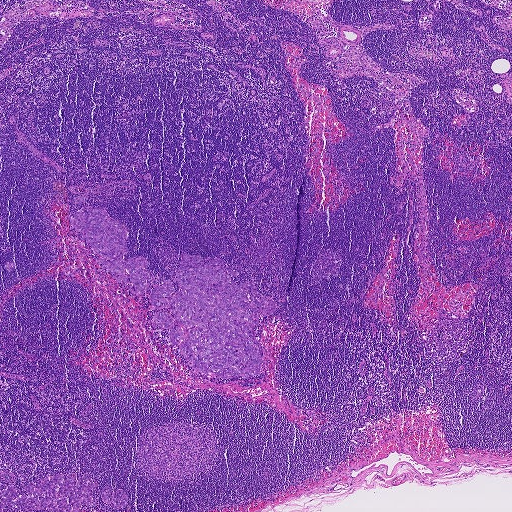
H&E-stained section of a sentinel lymph node (breast cancer), from a whole-slide image, viewed at about 2.5×: the field is about 1.9 mm across.
Boundaries of four metastatic tumour regions, simplified and listed clockwise, largest first: region 1: (182, 253), (201, 255), (204, 266), (220, 258), (223, 268), (237, 270), (237, 277), (230, 274), (231, 281), (239, 286), (243, 280), (250, 281), (255, 292), (276, 306), (252, 329), (262, 349), (260, 373), (225, 378), (201, 372), (172, 344), (169, 329), (160, 329), (153, 321), (159, 312), (174, 322), (175, 318), (166, 307), (151, 306), (150, 298), (153, 285), (166, 280), (174, 286), (170, 297), (176, 294), (179, 288), (172, 281); region 2: (95, 207), (106, 211), (109, 219), (127, 232), (128, 250), (122, 255), (123, 263), (135, 256), (143, 256), (148, 262), (147, 291), (141, 296), (134, 295), (128, 289), (133, 283), (116, 282), (115, 275), (100, 267), (96, 260), (102, 256), (70, 225), (71, 214), (78, 211), (85, 214); region 3: (57, 474), (98, 483), (91, 490), (92, 500), (89, 506), (80, 504), (80, 511), (39, 510), (30, 511), (7, 505), (1, 511), (0, 491), (5, 486), (14, 486), (28, 497), (24, 488), (25, 484), (31, 482), (36, 485), (42, 477); region 4: (107, 486), (110, 487), (113, 492), (118, 489), (124, 491), (127, 497), (126, 506), (116, 508), (104, 503), (102, 501), (100, 492), (101, 489).
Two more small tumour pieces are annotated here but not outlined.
Tumour covers about 5% of the frame.